A 0.12-mm field of an H&E-stained sentinel lymph node from a breast-cancer patient (whole-slide image), shown at about 40×.
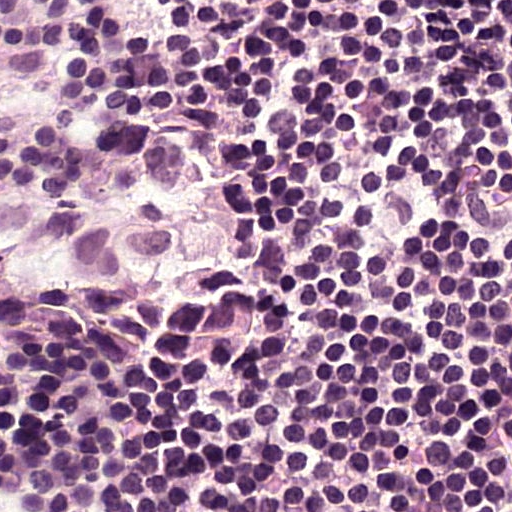
Tumour region outline (a closed clockwise path, crop pixels): (176, 119), (192, 156), (203, 158), (214, 219), (212, 251), (137, 282), (55, 282), (10, 272), (0, 263), (1, 181), (92, 176), (126, 163), (144, 122).
About 10% of the image area is annotated as tumour.